H&E-stained section of a sentinel lymph node (breast cancer), from a whole-slide image, viewed at about 10×: the field is about 0.46 mm across.
Question: 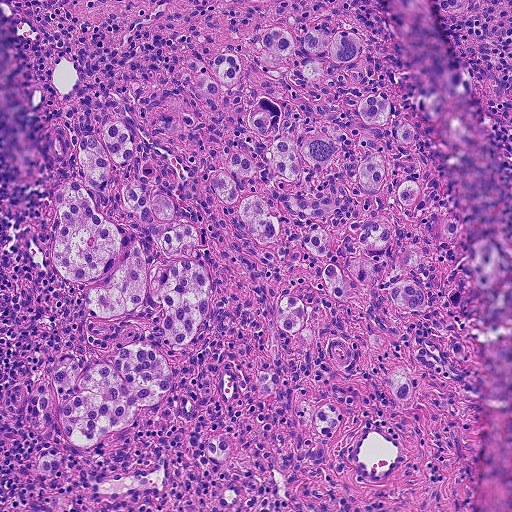
Estimate the proportion of this field that is metastatic tumour.

Choices:
 (A) about 50% or more
 (B) about 5% or less
 (C) about 25% to 45%
 (D) none: no tumour is outlined
 (E) about 10% to 20%

Answer: (C) about 25% to 45%
Outlines of eight tumour regions, largest first (closed clockwise paths, crop pixels): region 1: (115, 121), (135, 155), (112, 164), (109, 182), (148, 185), (198, 229), (209, 298), (186, 351), (164, 338), (163, 310), (139, 313), (174, 388), (129, 428), (77, 448), (56, 429), (38, 432), (27, 406), (60, 358), (87, 364), (88, 286), (49, 260), (53, 201), (83, 179), (74, 145); region 2: (386, 94), (416, 132), (410, 144), (382, 129), (384, 155), (428, 200), (410, 211), (385, 185), (367, 192), (358, 169), (374, 150), (340, 149), (348, 196), (328, 227), (387, 216), (392, 250), (418, 258), (408, 278), (428, 310), (404, 311), (358, 282), (350, 305), (338, 303), (319, 272), (328, 262), (306, 248), (276, 271), (209, 185), (224, 142), (258, 157), (270, 140), (247, 126), (252, 102), (277, 99), (283, 136), (296, 141), (323, 127), (360, 133), (360, 97); region 3: (277, 27), (300, 36), (316, 29), (328, 33), (340, 28), (354, 30), (361, 40), (360, 53), (350, 62), (338, 64), (326, 58), (332, 74), (324, 85), (299, 87), (288, 80), (273, 78), (261, 72), (246, 44), (254, 34), (264, 28); region 4: (231, 52), (242, 58), (242, 71), (234, 82), (220, 84), (223, 93), (211, 96), (199, 92), (187, 69), (192, 58), (204, 64), (211, 74), (209, 63), (218, 54); region 5: (306, 398), (312, 410), (324, 404), (336, 402), (343, 408), (343, 422), (338, 433), (327, 439), (318, 432), (312, 420), (306, 424), (297, 418), (296, 405); region 6: (293, 296), (304, 303), (306, 314), (305, 327), (294, 335), (282, 332), (274, 321), (280, 299); region 7: (407, 370), (411, 382), (411, 398), (405, 404), (394, 398), (392, 384), (394, 371); region 8: (430, 0), (469, 0), (462, 10), (448, 11), (434, 8).
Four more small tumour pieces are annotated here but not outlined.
About 25% of the field is tumour.